H&E-stained section of a sentinel lymph node (breast cancer), from a whole-slide image, viewed at about 10×: the field is about 0.5 mm across.
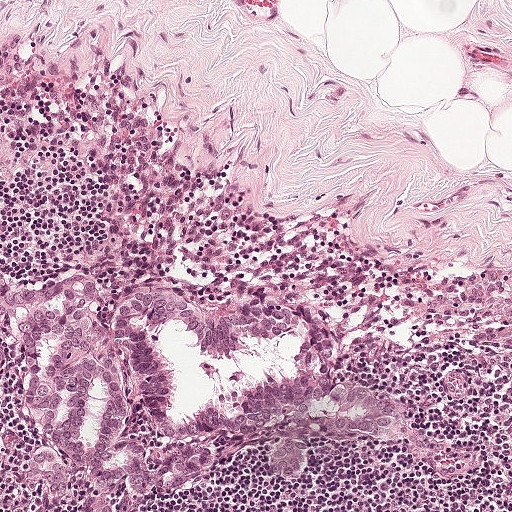
One metastatic tumour region; its boundary, reduced to 21 corners and listed clockwise: (75, 276), (126, 298), (166, 287), (220, 319), (254, 296), (314, 299), (342, 328), (342, 377), (400, 397), (409, 434), (326, 439), (292, 487), (265, 468), (274, 437), (263, 437), (183, 499), (54, 507), (23, 469), (36, 428), (0, 347), (0, 283).
About 25% of this field is tumour.